Question: 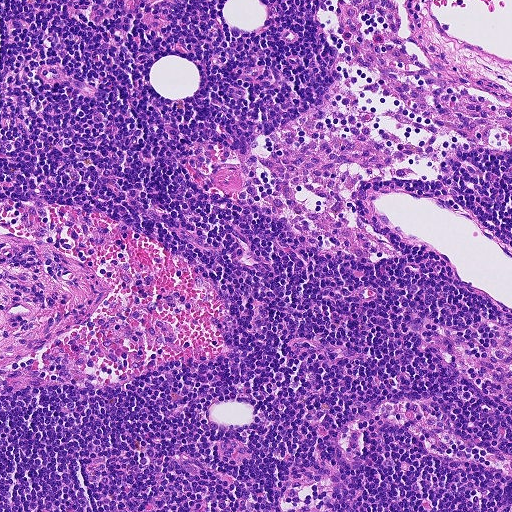
Lymph node section stained with H&E, from a whole-slide image of a breast-cancer sentinel node. Magnification about 10×, about 0.46 mm across the frame.
What fraction of the image area is metastatic tumour?

Choices:
 (A) none: no tumour is outlined
 (B) about 10% to 20%
 (C) about 25% to 45%
 (D) about 50% or more
 (E) about 5% or less

Answer: (A) none: no tumour is outlined
No metastatic tumour is outlined in this field.